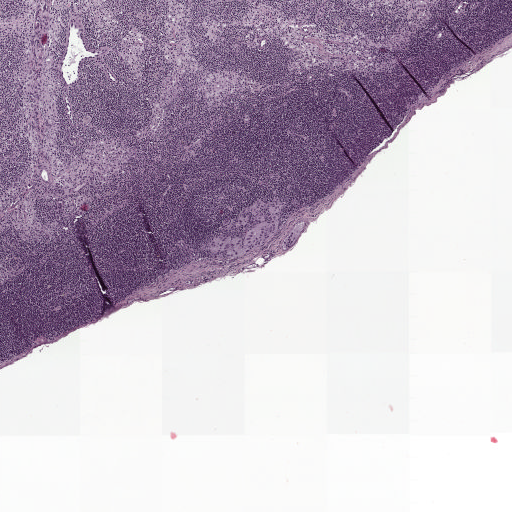
This is a crop of a whole-slide image: an H&E-stained breast-cancer sentinel lymph node section at roughly 2.5× magnification (the crop spans about 2.0 mm).
Outlines of two tumour regions, largest first (closed clockwise paths, crop pixels): region 1: (278, 196), (280, 200), (286, 202), (281, 209), (283, 215), (280, 216), (278, 231), (267, 245), (252, 253), (235, 257), (224, 255), (224, 251), (218, 254), (202, 251), (198, 246), (210, 241), (225, 217), (230, 217), (230, 222), (235, 221), (241, 211), (261, 200), (272, 202); region 2: (302, 222), (303, 226), (298, 236), (297, 241), (288, 248), (282, 247), (283, 242), (298, 223).
The annotated tumour makes up under 5% of the crop.